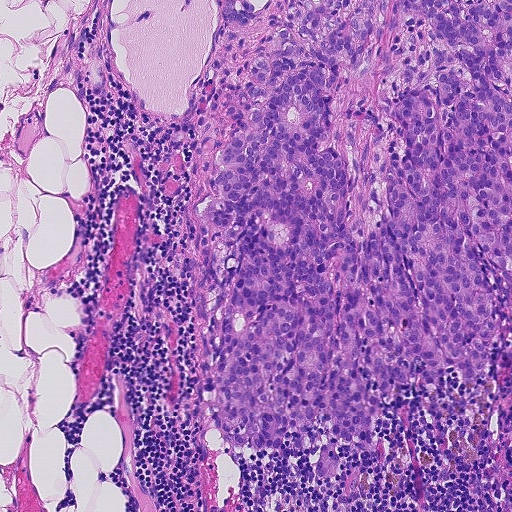
H&E-stained section of a sentinel lymph node (breast cancer), from a whole-slide image, viewed at about 10×: the field is about 0.46 mm across.
The outlined metastatic tumour's edge, as a closed clockwise path of 24 points: (284, 0), (511, 0), (511, 301), (498, 316), (487, 373), (463, 393), (446, 362), (440, 403), (416, 370), (374, 419), (370, 454), (340, 442), (338, 475), (327, 481), (307, 449), (267, 451), (214, 431), (193, 382), (181, 257), (196, 216), (218, 196), (208, 179), (224, 96), (242, 90).
About 45% of the image area is annotated as tumour.